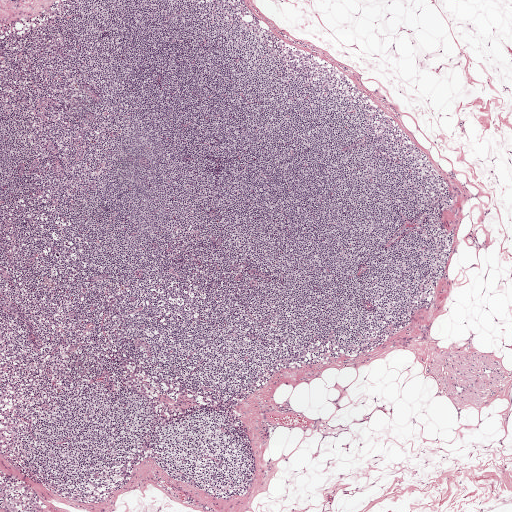
This is a crop of a whole-slide image: an H&E-stained breast-cancer sentinel lymph node section at roughly 2.5× magnification (the crop spans about 2.0 mm).